This is a crop of a whole-slide image: an H&E-stained breast-cancer sentinel lymph node section at roughly 10× magnification (the crop spans about 0.46 mm).
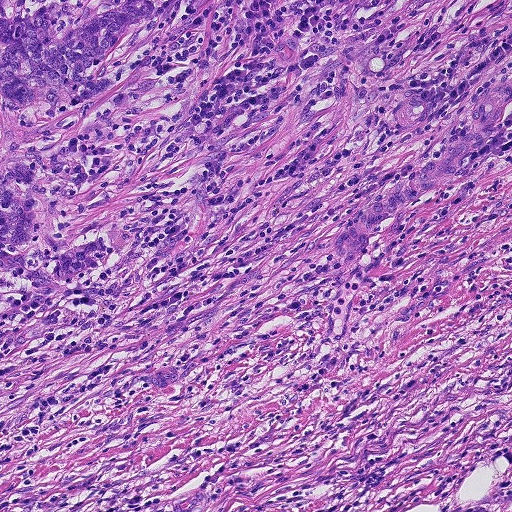
Question: Is there metastatic carcinoma in this field?
Answer: Yes.
Metastatic tumour outline, simplified to 15 points and listed clockwise in crop pixels (x, y): (0, 0), (511, 0), (509, 120), (354, 260), (334, 269), (316, 256), (321, 234), (463, 117), (399, 137), (380, 124), (355, 62), (345, 140), (308, 168), (159, 264), (5, 301).
The annotated tumour makes up about 40% of the crop.